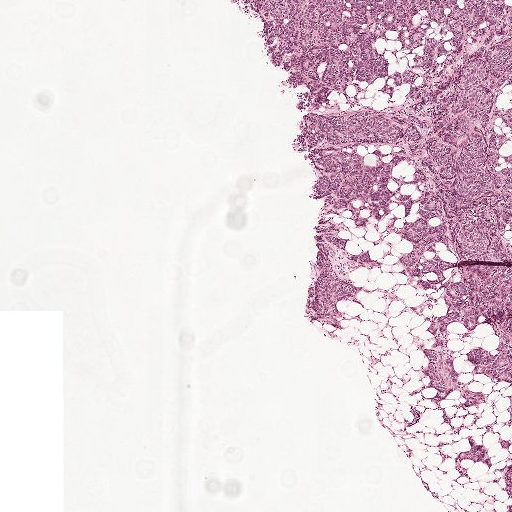
A 2.0-mm field of an H&E-stained sentinel lymph node from a breast-cancer patient (whole-slide image), shown at about 2.5×.
This field holds annotated metastatic tumour.
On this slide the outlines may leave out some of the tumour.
Metastatic tumour outline, simplified to 13 points and listed clockwise in crop pixels (x, y): (248, 0), (511, 0), (511, 510), (504, 427), (426, 391), (420, 304), (400, 256), (368, 325), (313, 332), (298, 320), (312, 266), (301, 166), (286, 89).
About 30% of the image area is annotated as tumour.